Question: 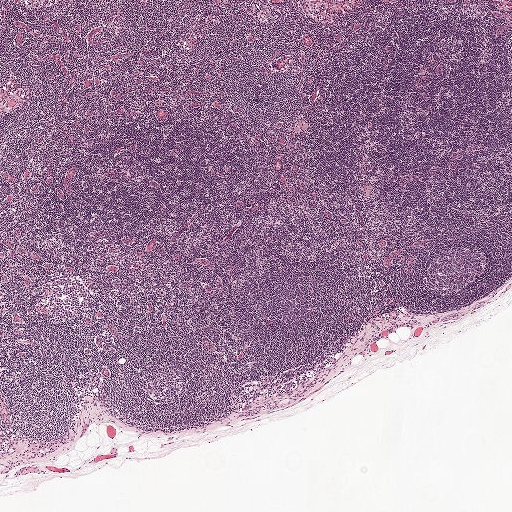
At roughly what magnification is this field shown?

Choices:
 (A) about 20×
 (B) about 40×
 (C) about 2.5×
 (D) about 10×
 (E) about 5×

Answer: (C) about 2.5×
Lymph node section stained with H&E, from a whole-slide image of a breast-cancer sentinel node. Magnification about 2.5×, about 2.0 mm across the frame.